Question: 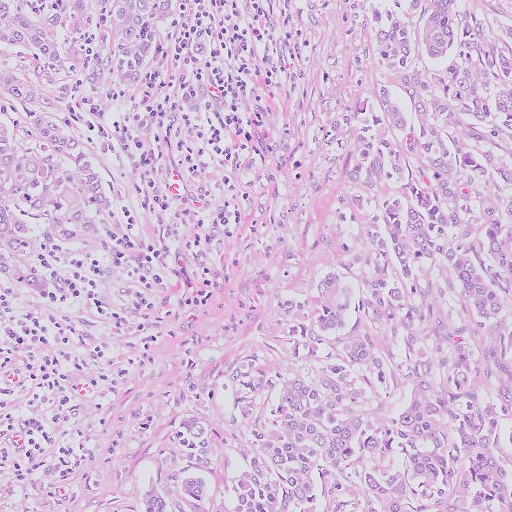
This is a crop of a whole-slide image: an H&E-stained breast-cancer sentinel lymph node section at roughly 10× magnification (the crop spans about 0.51 mm).
Estimate the proportion of this field that is metastatic tumour.

Choices:
 (A) about 10% to 20%
 (B) about 50% or more
 (C) none: no tumour is outlined
 (D) about 5% or less
 (E) about 25% to 45%

Answer: (B) about 50% or more
Over 95% of the field is tumour.
Metastatic tumour covers the whole field.